H&E-stained section of a sentinel lymph node (breast cancer), from a whole-slide image, viewed at about 20×: the field is about 0.25 mm across.
Image:
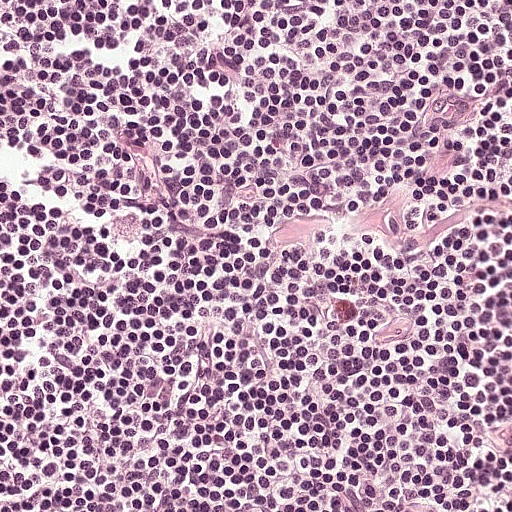
Question:
Is there metastatic carcinoma in this field?
Answer:
No. No metastatic tumour is outlined in this field.